This is a crop of a whole-slide image: an H&E-stained breast-cancer sentinel lymph node section at roughly 20× magnification (the crop spans about 0.23 mm).
Image:
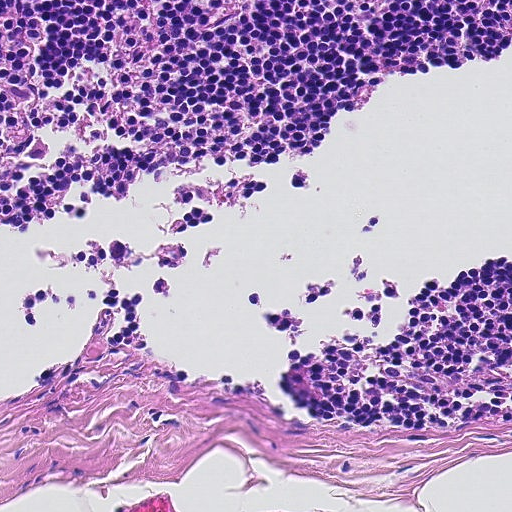
Question:
Is there metastatic carcinoma in this field?
Answer:
No, this field holds no outlined metastasis.